Image:
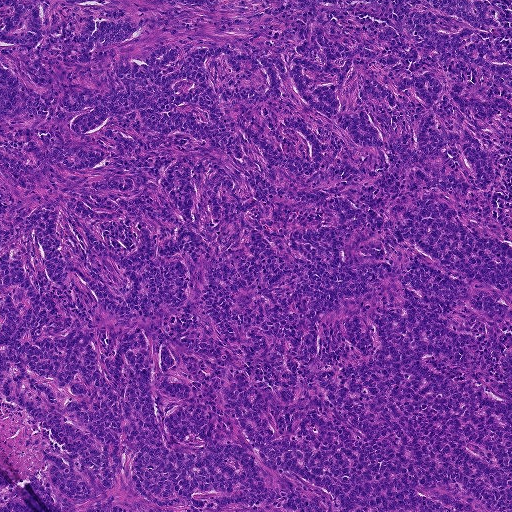
Lymph node section stained with H&E, from a whole-slide image of a breast-cancer sentinel node. Magnification about 5×, about 0.93 mm across the frame.
Question:
Which parts of this field are metastatic tumour?
Answer:
Metastatic tumour covers the whole field.
Over 95% of this field is tumour.